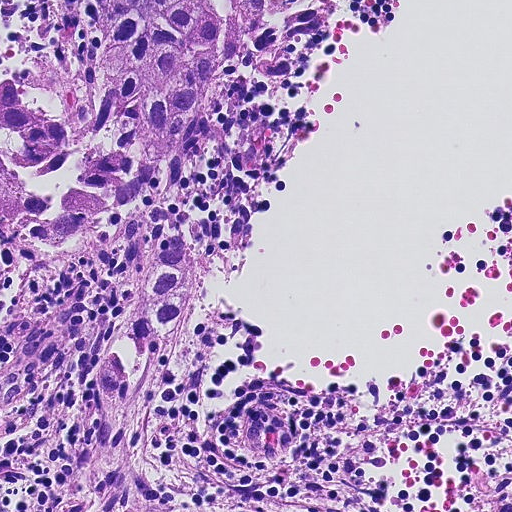
This is a crop of a whole-slide image: an H&E-stained breast-cancer sentinel lymph node section at roughly 20× magnification (the crop spans about 0.23 mm).
Metastatic tumour outline, simplified to 19 points and listed clockwise in crop pixels (x, y): (34, 0), (263, 0), (260, 29), (182, 188), (182, 316), (150, 402), (161, 490), (220, 511), (77, 511), (102, 346), (154, 266), (144, 204), (90, 252), (0, 301), (0, 250), (12, 254), (0, 238), (0, 71), (51, 38).
About 25% of the image area is annotated as tumour.